Lymph node section stained with H&E, from a whole-slide image of a breast-cancer sentinel node. Magnification about 40×, about 0.12 mm across the frame.
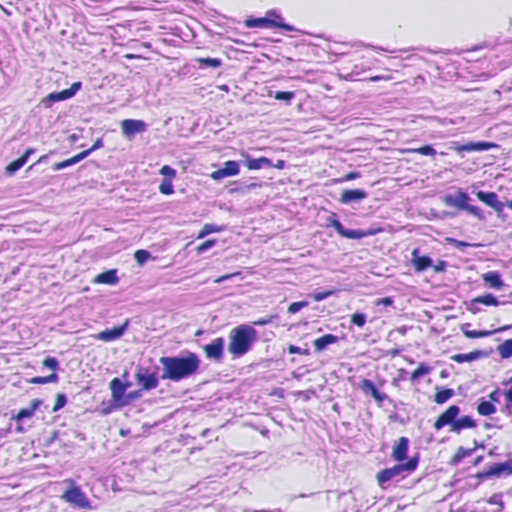
Outlines of two tumour regions, largest first (closed clockwise paths, crop pixels): region 1: (511, 349), (511, 458), (389, 502), (362, 472), (401, 400); region 2: (312, 301), (285, 344), (192, 401), (76, 423), (88, 373), (204, 315).
The annotated tumour makes up about 10% of the crop.